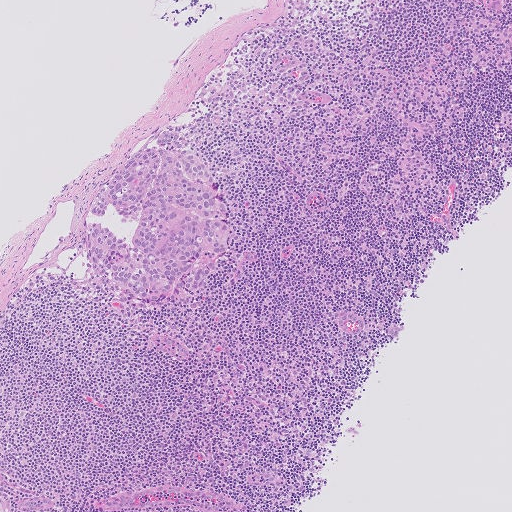
This is a crop of a whole-slide image: an H&E-stained breast-cancer sentinel lymph node section at roughly 5× magnification (the crop spans about 1.0 mm).
Question: Describe where the metastatic carcinoma lies in this crop.
Answer: Two metastatic tumour regions, each outlined as a closed clockwise path in crop pixels (x, y), largest first: region 1: (181, 132), (185, 143), (210, 166), (227, 210), (222, 256), (202, 284), (162, 307), (104, 292), (86, 262), (88, 215), (98, 194), (148, 140); region 2: (0, 464), (6, 469), (11, 483), (13, 511), (0, 511).
The annotated tumour makes up about 5% of the crop.